Question: 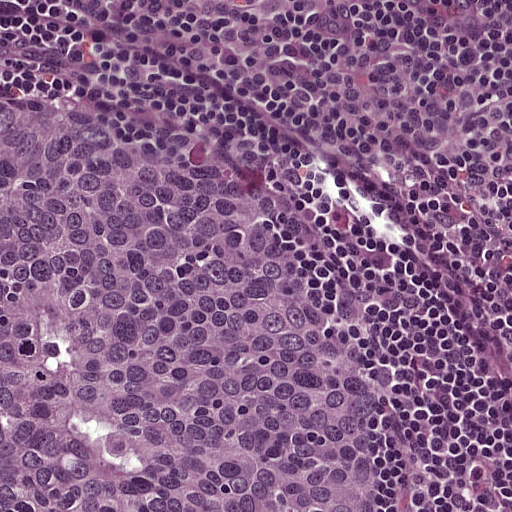
This is a crop of a whole-slide image: an H&E-stained breast-cancer sentinel lymph node section at roughly 20× magnification (the crop spans about 0.25 mm).
About how much of this crop is taken up by metastatic carcinoma?

Choices:
 (A) about 25% to 45%
 (B) about 10% to 20%
 (C) about 5% or less
 (D) about 50% or more
 (E) none: no tumour is outlined

Answer: (D) about 50% or more
About 50% of the field is tumour.
Tumour region outline (a closed clockwise path, crop pixels): (0, 102), (142, 123), (256, 190), (338, 293), (396, 458), (391, 511), (0, 511).
Question: 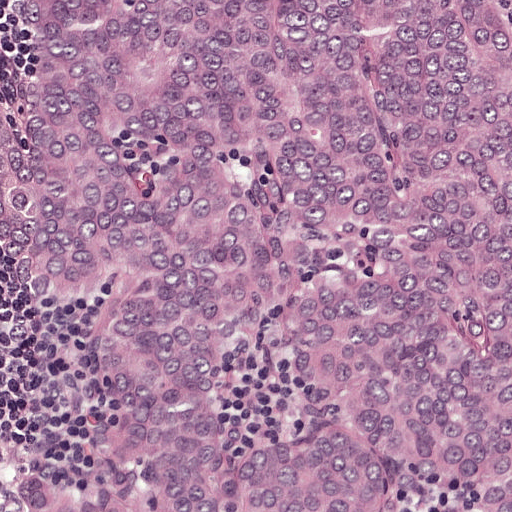
This is a crop of a whole-slide image: an H&E-stained breast-cancer sentinel lymph node section at roughly 20× magnification (the crop spans about 0.25 mm).
About how much of this crop is taken up by metastatic carcinoma?

Choices:
 (A) about 50% or more
 (B) none: no tumour is outlined
 (C) about 25% to 45%
 (D) about 10% to 20%
 (E) about 5% or less

Answer: (A) about 50% or more
About 95% of the field is tumour.
One metastatic tumour region; its boundary, reduced to 15 corners and listed clockwise: (26, 0), (511, 0), (511, 511), (0, 511), (0, 474), (62, 454), (86, 416), (96, 324), (113, 282), (98, 305), (48, 315), (2, 256), (0, 275), (0, 99), (16, 118).
Question: 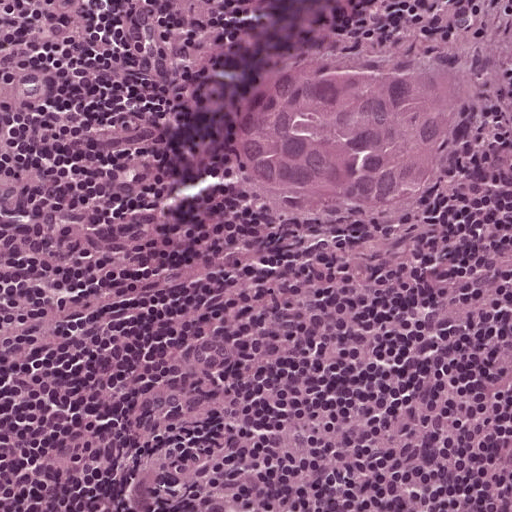
Lymph node section stained with H&E, from a whole-slide image of a breast-cancer sentinel node. Magnification about 20×, about 0.25 mm across the frame.
About how much of this crop is taken up by metastatic carcinoma?

Choices:
 (A) about 25% to 45%
 (B) about 50% or more
 (C) about 10% to 20%
 (D) none: no tumour is outlined
 (E) about 5% or less

Answer: (C) about 10% to 20%
About 15% of the field is tumour.
One metastatic tumour region; its boundary, reduced to 12 corners and listed clockwise: (472, 0), (511, 0), (511, 92), (500, 85), (446, 172), (396, 220), (327, 230), (258, 218), (220, 160), (240, 94), (296, 53), (434, 34).
Question: 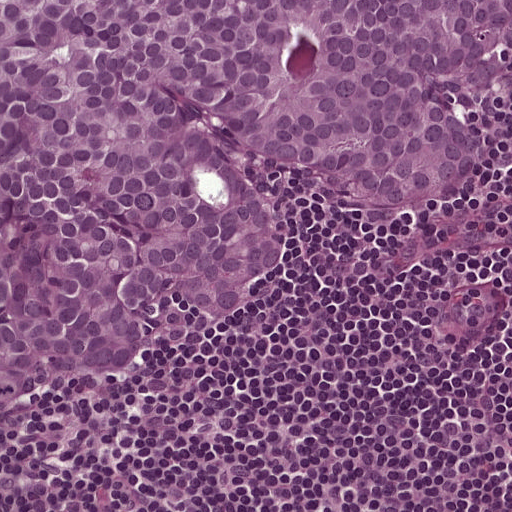
This is a crop of a whole-slide image: an H&E-stained breast-cancer sentinel lymph node section at roughly 20× magnification (the crop spans about 0.25 mm).
About how much of this crop is taken up by metastatic carcinoma?

Choices:
 (A) about 10% to 20%
 (B) about 50% or more
 (C) about 5% or less
 (D) about 25% to 45%
 (E) none: no tumour is outlined

Answer: (B) about 50% or more
About 55% of the field is tumour.
The outlined metastatic tumour's edge, as a closed clockwise path of 11 points: (0, 0), (511, 0), (506, 163), (478, 192), (404, 224), (362, 217), (246, 158), (294, 226), (294, 256), (237, 324), (0, 418).